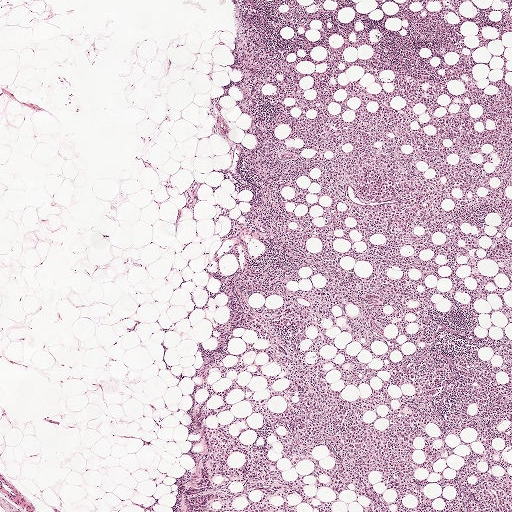
A 2.0-mm field of an H&E-stained sentinel lymph node from a breast-cancer patient (whole-slide image), shown at about 2.5×.
Metastatic tumour is annotated in this field.
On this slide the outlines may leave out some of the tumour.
Outlines of two tumour regions, largest first (closed clockwise paths, crop pixels): region 1: (294, 354), (318, 362), (330, 389), (357, 402), (363, 421), (376, 429), (410, 414), (421, 490), (400, 496), (371, 470), (376, 499), (356, 496), (350, 484), (335, 498), (326, 485), (333, 459), (323, 444), (312, 448), (315, 462), (290, 463), (280, 446), (280, 392), (288, 382), (274, 364); region 2: (511, 489), (511, 511), (489, 511), (494, 499).
About 5% of the image area is annotated as tumour.